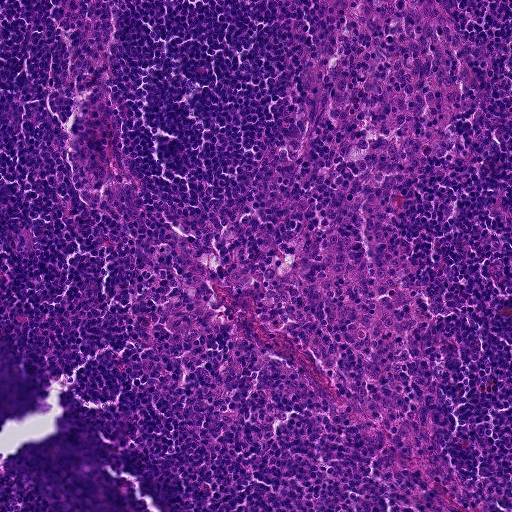
H&E-stained section of a sentinel lymph node (breast cancer), from a whole-slide image, viewed at about 10×: the field is about 0.46 mm across.